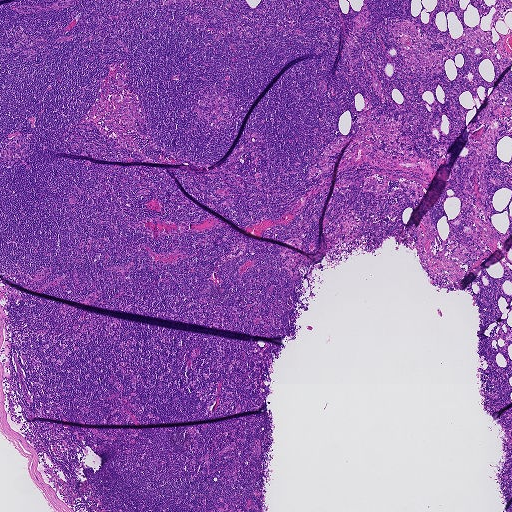
Lymph node section stained with H&E, from a whole-slide image of a breast-cancer sentinel node. Magnification about 2.5×, about 1.9 mm across the frame.
Question: Is there metastatic carcinoma in this field?
Answer: No: no metastatic tumour is outlined anywhere in this field.